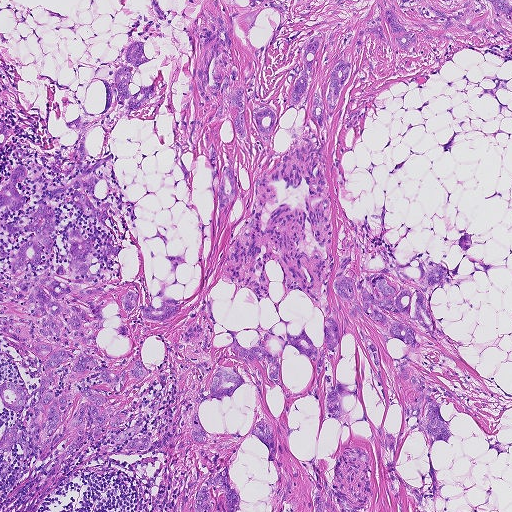
H&E-stained section of a sentinel lymph node (breast cancer), from a whole-slide image, viewed at about 5×: the field is about 0.93 mm across.
Seven metastatic tumour regions, each outlined as a closed clockwise path in crop pixels (x, y), largest first: region 1: (414, 0), (511, 0), (511, 20), (500, 17), (492, 8), (481, 23), (471, 30), (428, 35), (401, 48), (384, 21), (382, 27), (389, 48), (366, 31), (357, 56), (358, 38), (366, 23), (381, 16), (382, 22), (384, 14), (390, 7), (406, 25), (418, 26), (431, 19), (430, 13); region 2: (137, 40), (142, 41), (147, 58), (152, 60), (139, 65), (132, 76), (129, 87), (132, 95), (147, 85), (154, 84), (154, 90), (144, 106), (128, 113), (116, 100), (117, 89), (113, 78), (115, 72), (120, 68), (131, 66), (124, 58), (124, 52), (127, 46); region 3: (341, 61), (347, 61), (351, 65), (350, 76), (338, 97), (328, 127), (324, 117), (321, 130), (314, 122), (309, 110), (318, 80), (325, 102), (331, 68); region 4: (235, 68), (244, 91), (244, 122), (246, 134), (243, 138), (238, 136), (233, 124), (235, 108), (230, 106), (220, 117), (209, 122), (216, 110), (222, 86), (230, 77), (230, 71); region 5: (315, 36), (320, 38), (320, 44), (312, 66), (311, 84), (306, 95), (299, 104), (293, 104), (289, 101), (294, 78), (302, 69), (304, 49), (310, 38); region 6: (223, 168), (229, 168), (236, 190), (235, 196), (226, 203), (220, 213), (217, 189); region 7: (260, 105), (272, 106), (275, 117), (270, 134), (265, 135), (260, 133), (252, 117), (251, 113), (255, 108).
Two more tumour regions are annotated: one covers about 10% of the frame and lies mostly in its bottom left; one covers about 10% of the frame and lies mostly in its bottom right.
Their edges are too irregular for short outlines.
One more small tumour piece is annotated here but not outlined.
About 20% of this field is tumour.